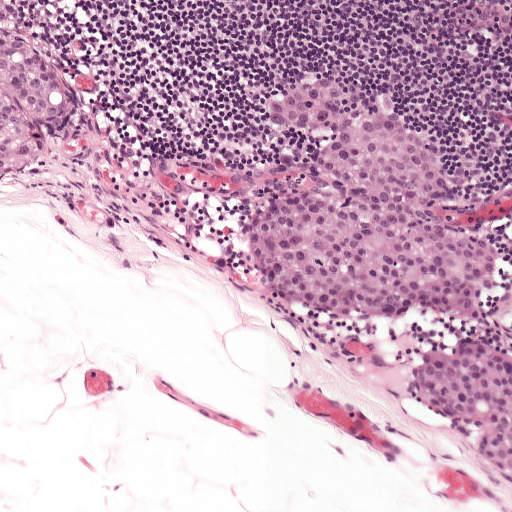
Lymph node section stained with H&E, from a whole-slide image of a breast-cancer sentinel node. Magnification about 10×, about 0.5 mm across the frame.
Outlines of three tumour regions, largest first (closed clockwise paths, crop pixels): region 1: (308, 60), (361, 75), (436, 149), (489, 237), (495, 262), (480, 310), (434, 332), (305, 313), (264, 283), (248, 210), (267, 194), (312, 185), (322, 132), (272, 129), (258, 107), (265, 82), (284, 64); region 2: (482, 336), (511, 348), (511, 492), (448, 425), (425, 413), (409, 394), (408, 369), (426, 352), (458, 340); region 3: (0, 0), (12, 28), (56, 54), (72, 75), (78, 99), (70, 122), (46, 132), (41, 156), (27, 178), (1, 183).
About 25% of the image area is annotated as tumour.